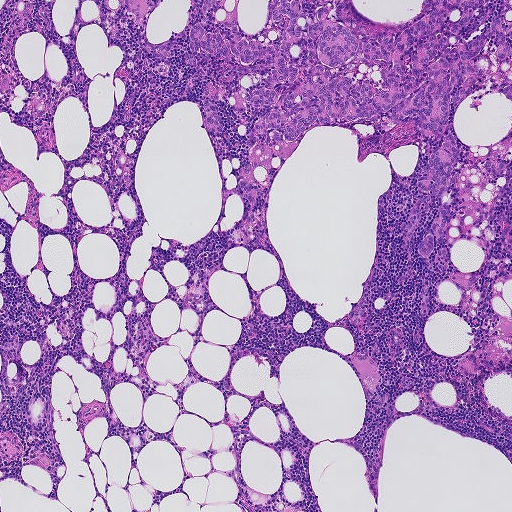
Lymph node section stained with H&E, from a whole-slide image of a breast-cancer sentinel node. Magnification about 5×, about 0.93 mm across the frame.
Outlines of two tumour regions, largest first (closed clockwise paths, crop pixels): region 1: (511, 0), (511, 56), (501, 61), (492, 37), (474, 60), (488, 71), (456, 109), (450, 101), (461, 176), (431, 253), (420, 251), (436, 205), (418, 180), (449, 124), (425, 140), (410, 122), (346, 122), (249, 149), (245, 134), (270, 109), (244, 100), (270, 71), (195, 55), (198, 5); region 2: (511, 83), (511, 103), (501, 94), (502, 86).
Tumour covers about 15% of the frame.